Question: 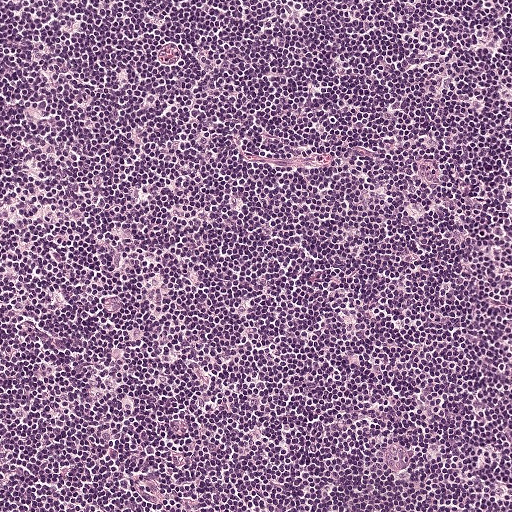
H&E-stained section of a sentinel lymph node (breast cancer), from a whole-slide image, viewed at about 10×: the field is about 0.5 mm across.
Estimate the proportion of this field that is metastatic tumour.

Choices:
 (A) about 10% to 20%
 (B) none: no tumour is outlined
 (C) about 50% or more
 (D) about 25% to 45%
 (E) about 5% or less

Answer: (B) none: no tumour is outlined
No metastatic tumour is outlined in this field.